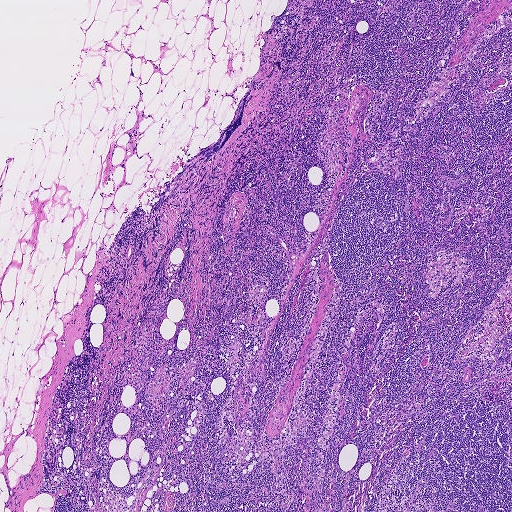
Lymph node section stained with H&E, from a whole-slide image of a breast-cancer sentinel node. Magnification about 2.5×, about 1.9 mm across the frame.